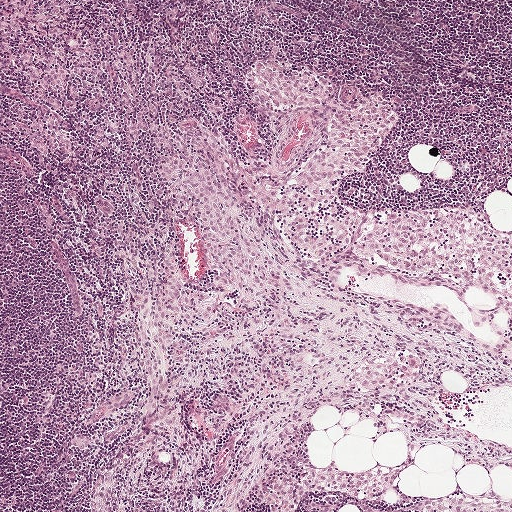
This is a crop of a whole-slide image: an H&E-stained breast-cancer sentinel lymph node section at roughly 5× magnification (the crop spans about 1 mm).
Question: Outline the metastatic carcinoma in this image, as closed paths of (x, y) pixel coordinates.
Answer: Metastatic tumour outline, simplified to 23 points and listed clockwise in crop pixels (x, y): (164, 135), (173, 136), (197, 150), (203, 158), (216, 163), (236, 186), (249, 236), (258, 249), (263, 249), (250, 278), (243, 278), (236, 272), (222, 283), (213, 280), (208, 272), (204, 226), (187, 214), (173, 194), (152, 180), (154, 173), (163, 165), (163, 152), (156, 140).
Tumour covers about 5% of the frame.